Question: 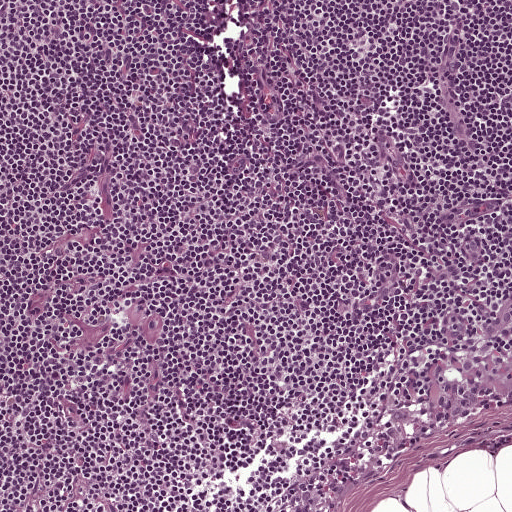
Which magnification is this H&E lymph node field most likely shown at?

Choices:
 (A) about 20×
 (B) about 40×
 (C) about 2.5×
 (D) about 5×
 (E) about 10×

Answer: (E) about 10×
This is a crop of a whole-slide image: an H&E-stained breast-cancer sentinel lymph node section at roughly 10× magnification (the crop spans about 0.5 mm).